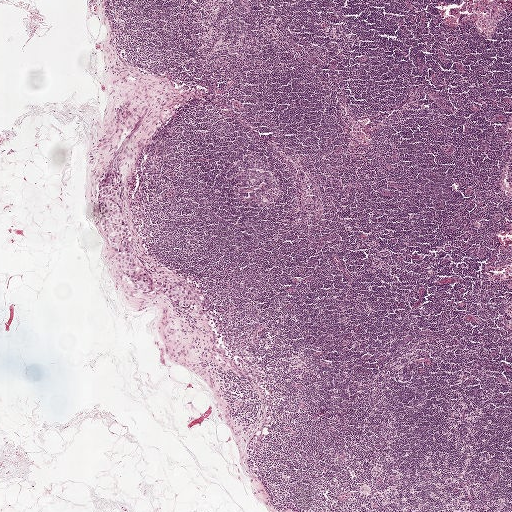
A 2.0-mm field of an H&E-stained sentinel lymph node from a breast-cancer patient (whole-slide image), shown at about 2.5×.
The outlined metastatic tumour's edge, as a closed clockwise path of 20 points: (108, 172), (122, 174), (120, 179), (126, 188), (127, 227), (144, 265), (154, 278), (180, 285), (195, 296), (197, 305), (192, 312), (184, 312), (172, 300), (153, 296), (125, 284), (118, 277), (113, 251), (101, 235), (98, 212), (99, 186).
Under 5% of this field is tumour.